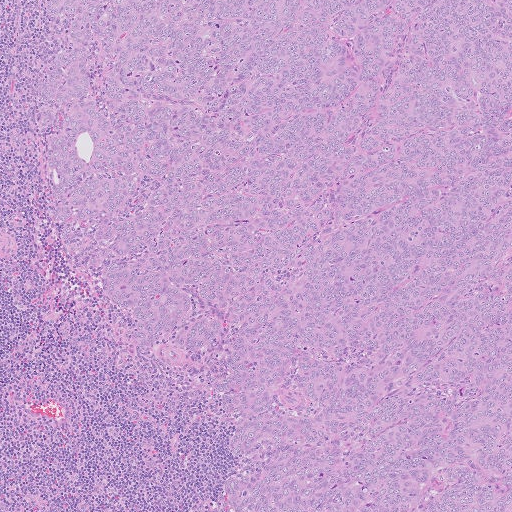
This is a crop of a whole-slide image: an H&E-stained breast-cancer sentinel lymph node section at roughly 5× magnification (the crop spans about 1.0 mm).
Metastatic tumour outline, simplified to 9 points and listed clockwise in crop pixels (x, y): (511, 0), (511, 511), (225, 511), (228, 431), (190, 355), (141, 340), (99, 309), (44, 212), (44, 8).
Tumour covers about 80% of the frame.